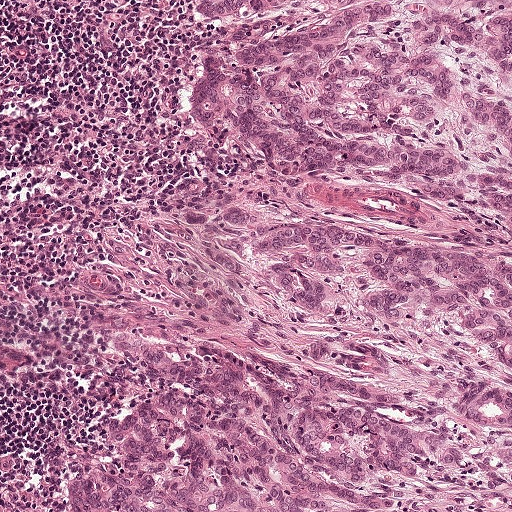
Lymph node section stained with H&E, from a whole-slide image of a breast-cancer sentinel node. Magnification about 10×, about 0.5 mm across the frame.
One metastatic tumour region; its boundary, reduced to 11 corners and listed clockwise: (511, 0), (511, 511), (68, 511), (138, 432), (152, 339), (182, 266), (222, 242), (220, 211), (246, 188), (198, 113), (203, 2).
Tumour covers about 65% of the frame.